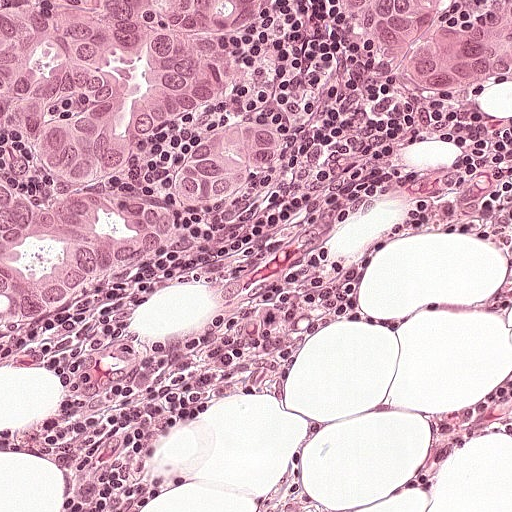
H&E-stained section of a sentinel lymph node (breast cancer), from a whole-slide image, viewed at about 20×: the field is about 0.25 mm across.
Metastatic tumour is annotated in this field.
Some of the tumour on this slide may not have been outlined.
Boundaries of two metastatic tumour regions, simplified and listed clockwise, largest first: region 1: (0, 0), (267, 0), (248, 55), (222, 62), (187, 126), (128, 148), (115, 176), (78, 180), (24, 148), (2, 124); region 2: (323, 0), (511, 0), (511, 84), (478, 86), (461, 97), (384, 81), (356, 62).
The annotated tumour makes up about 20% of the crop.